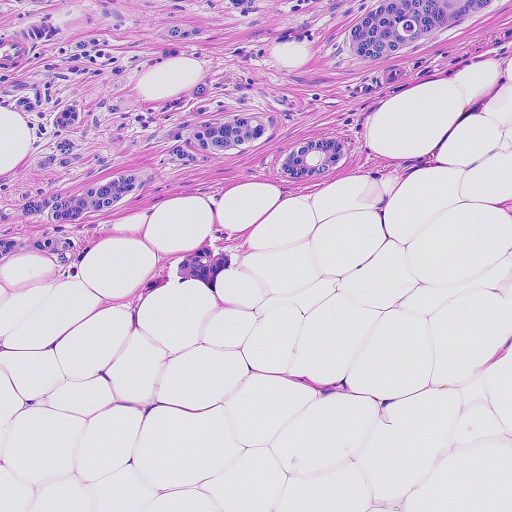
Lymph node section stained with H&E, from a whole-slide image of a breast-cancer sentinel node. Magnification about 10×, about 0.46 mm across the frame.
Boundaries of three metastatic tumour regions, simplified and listed clockwise, largest first: region 1: (0, 0), (503, 0), (374, 66), (265, 150), (96, 220), (66, 267), (27, 254), (0, 269); region 2: (324, 135), (338, 135), (349, 145), (350, 160), (341, 170), (327, 175), (298, 180), (284, 176), (276, 168), (282, 154), (294, 146); region 3: (206, 245), (216, 251), (215, 254), (226, 252), (232, 261), (228, 271), (218, 276), (216, 294), (203, 283), (182, 278), (178, 272), (178, 261), (196, 249).
Tumour covers about 30% of the frame.